This is a crop of a whole-slide image: an H&E-stained breast-cancer sentinel lymph node section at roughly 10× magnification (the crop spans about 0.5 mm).
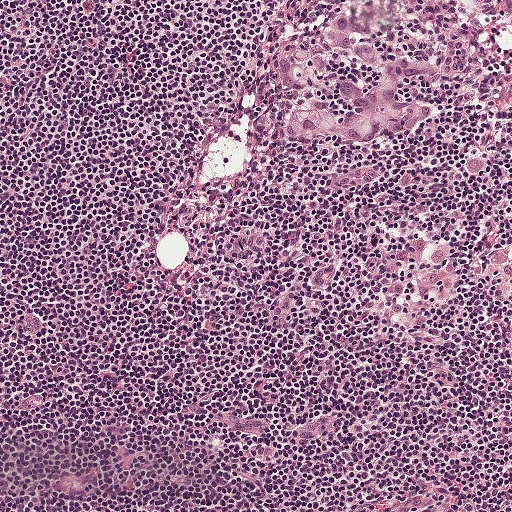
The outlined metastatic tumour's edge, as a closed clockwise path of 20 points: (340, 14), (374, 14), (383, 51), (410, 53), (447, 70), (436, 78), (420, 74), (407, 77), (411, 95), (439, 101), (439, 112), (417, 131), (372, 140), (340, 134), (310, 140), (287, 132), (291, 96), (273, 56), (305, 33), (323, 33).
About 5% of the image area is annotated as tumour.